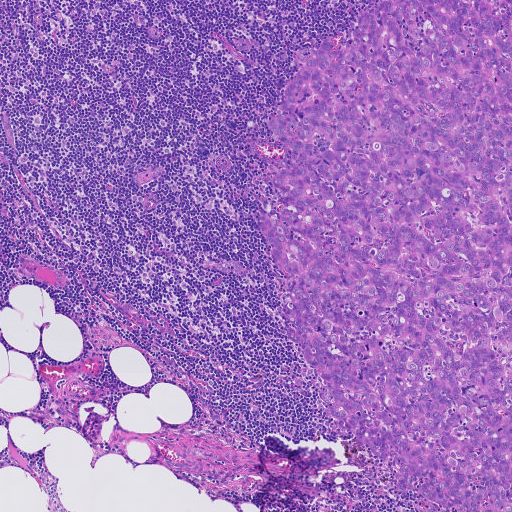
This is a crop of a whole-slide image: an H&E-stained breast-cancer sentinel lymph node section at roughly 5× magnification (the crop spans about 0.93 mm).
The outlined metastatic tumour's edge, as a closed clockwise path of 22 points: (383, 0), (488, 0), (496, 16), (510, 15), (511, 0), (511, 511), (449, 509), (397, 491), (397, 458), (378, 457), (325, 414), (315, 369), (286, 333), (287, 278), (259, 223), (284, 205), (270, 178), (287, 148), (267, 122), (325, 40), (346, 48), (359, 16).
Tumour covers about 40% of the frame.